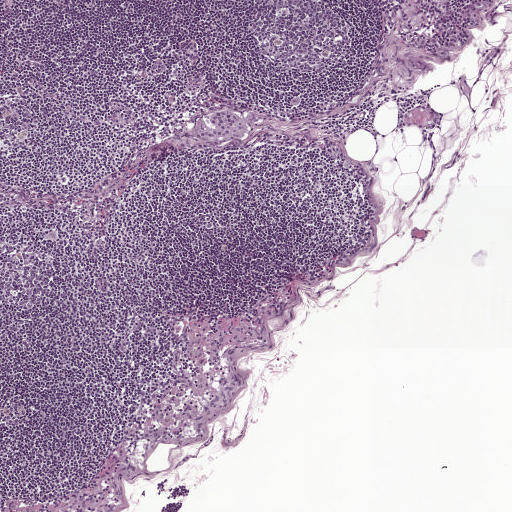
This is a crop of a whole-slide image: an H&E-stained breast-cancer sentinel lymph node section at roughly 5× magnification (the crop spans about 1 mm).
Metastatic tumour outline, simplified to 12 points and listed clockwise in crop pixels (x, y): (220, 111), (238, 113), (253, 111), (267, 116), (268, 120), (247, 134), (244, 140), (229, 142), (216, 147), (183, 136), (183, 133), (202, 117).
Tumour covers under 5% of the frame.